Question: 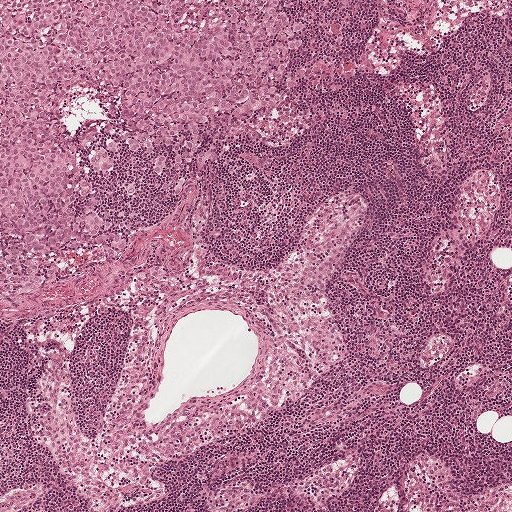
This is a crop of a whole-slide image: an H&E-stained breast-cancer sentinel lymph node section at roughly 5× magnification (the crop spans about 1 mm).
About how much of this crop is taken up by metastatic carcinoma?

Choices:
 (A) about 50% or more
 (B) about 25% to 45%
 (C) none: no tumour is outlined
 (D) about 5% or less
 (E) about 10% to 20%

Answer: (E) about 10% to 20%
Boundaries of two metastatic tumour regions, simplified and listed clockwise, largest first: region 1: (0, 0), (285, 0), (280, 11), (303, 23), (291, 36), (302, 46), (274, 84), (278, 102), (213, 117), (204, 163), (173, 195), (168, 149), (155, 175), (155, 156), (126, 148), (126, 129), (102, 114), (91, 85), (65, 90), (62, 121), (94, 212), (123, 234), (124, 248), (1, 296); region 2: (111, 141), (115, 142), (118, 155), (115, 168), (111, 172), (103, 173), (95, 170), (91, 166), (89, 154), (92, 150).
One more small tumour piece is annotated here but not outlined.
About 20% of the field is tumour.